A 0.5-mm field of an H&E-stained sentinel lymph node from a breast-cancer patient (whole-slide image), shown at about 10×.
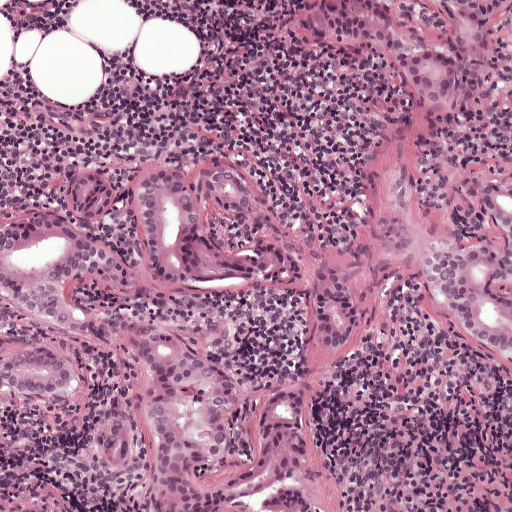
Question: Trace the edge of each tumour region in this crop, as (x, y) pixel points.
Answer: The outlined metastatic tumour's edge, as a closed clockwise path of 19 points: (328, 0), (511, 0), (511, 395), (404, 284), (379, 331), (330, 371), (302, 426), (324, 493), (401, 511), (0, 511), (0, 214), (153, 150), (213, 154), (347, 248), (375, 148), (408, 116), (394, 67), (363, 59), (317, 20).
The annotated tumour makes up about 60% of the crop.